Question: 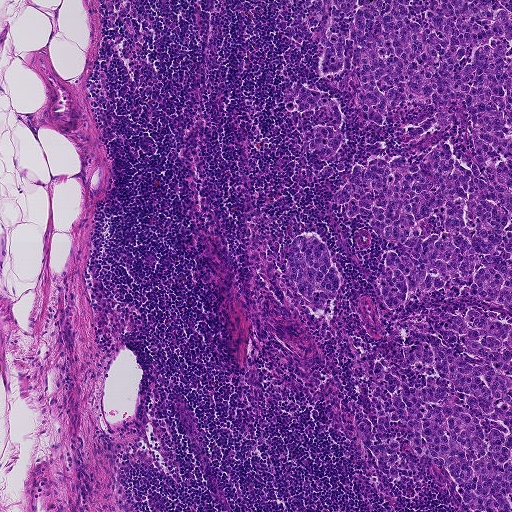
A 0.93-mm field of an H&E-stained sentinel lymph node from a breast-cancer patient (whole-slide image), shown at about 5×.
What fraction of the image area is metastatic tumour?

Choices:
 (A) about 25% to 45%
 (B) none: no tumour is outlined
 (C) about 5% or less
 (D) about 50% or more
 (E) about 10% to 20%

Answer: (A) about 25% to 45%
About 25% of the field is tumour.
Boundaries of four metastatic tumour regions, simplified and listed clockwise, largest first: region 1: (511, 0), (511, 312), (465, 296), (463, 282), (392, 310), (379, 302), (393, 243), (331, 197), (356, 163), (415, 162), (446, 138), (473, 165), (459, 108), (409, 141), (433, 101), (386, 108), (378, 126), (364, 116), (350, 30), (342, 70), (320, 76), (331, 4); region 2: (476, 309), (511, 324), (511, 511), (466, 511), (453, 479), (426, 454), (410, 454), (406, 437), (390, 439), (402, 448), (382, 466), (352, 412), (358, 406), (375, 435), (389, 416), (399, 391), (375, 376), (378, 358), (424, 388), (436, 370), (402, 367), (403, 345), (435, 334), (436, 314); region 3: (312, 234), (318, 238), (328, 250), (331, 266), (338, 271), (339, 279), (339, 286), (333, 300), (314, 311), (308, 307), (295, 289), (287, 273), (286, 265), (289, 250), (296, 236); region 4: (296, 82), (304, 82), (305, 87), (328, 95), (335, 99), (340, 105), (342, 113), (342, 137), (340, 145), (331, 156), (323, 157), (316, 156), (311, 151), (306, 136), (313, 122), (313, 115), (306, 112), (291, 112), (284, 107), (284, 92).